Lymph node section stained with H&E, from a whole-slide image of a breast-cancer sentinel node. Magnification about 40×, about 0.12 mm across the frame.
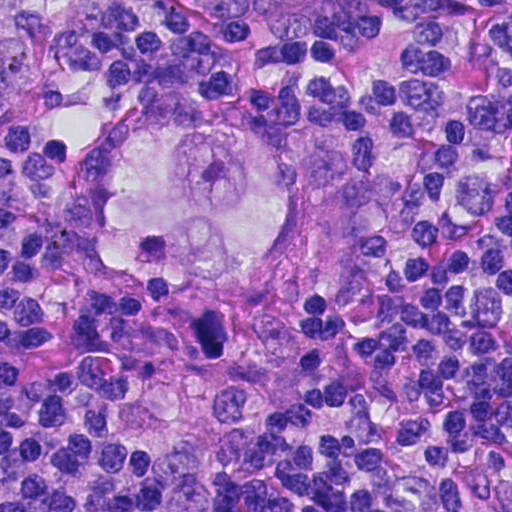
Tumour region outline (a closed clockwise path, crop pixels): (185, 122), (243, 122), (295, 183), (288, 236), (223, 295), (142, 292), (90, 231), (110, 150).
The annotated tumour makes up about 10% of the crop.